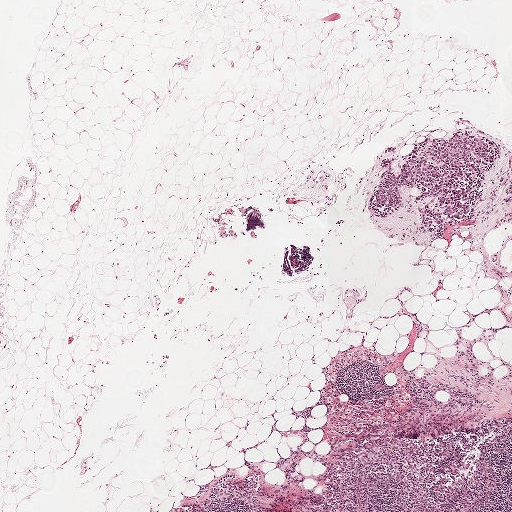
Lymph node section stained with H&E, from a whole-slide image of a breast-cancer sentinel node. Magnification about 2.5×, about 2.0 mm across the frame.
One metastatic tumour region; its boundary, reduced to 24 corners and listed clockwise: (464, 130), (494, 140), (499, 158), (484, 175), (472, 212), (426, 226), (419, 212), (432, 199), (413, 202), (420, 192), (401, 185), (406, 200), (400, 208), (385, 217), (370, 208), (383, 168), (379, 162), (389, 155), (381, 147), (394, 144), (391, 164), (399, 173), (411, 147), (427, 138).
Tumour covers about 5% of the frame.